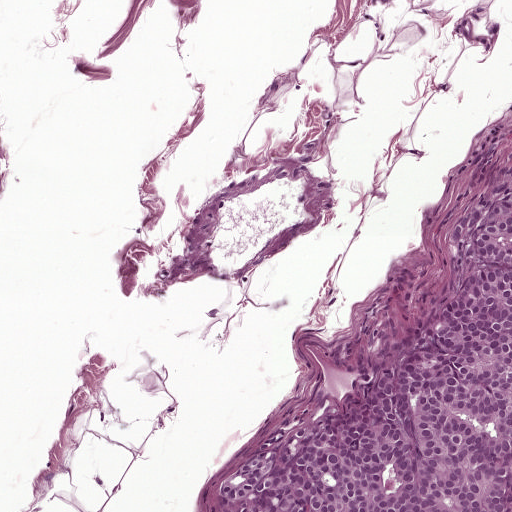
A 0.5-mm field of an H&E-stained sentinel lymph node from a breast-cancer patient (whole-slide image), shown at about 10×.
Metastatic tumour outline, simplified to 8 points and listed clockwise in crop pixels (x, y): (511, 184), (511, 511), (220, 511), (217, 483), (353, 395), (431, 313), (451, 274), (450, 224).
About 15% of the image area is annotated as tumour.